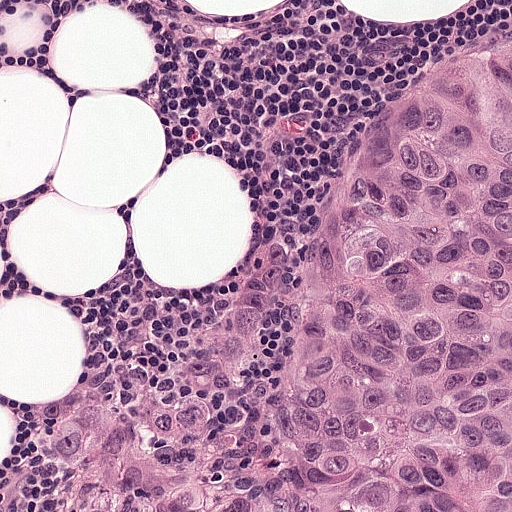
This is a crop of a whole-slide image: an H&E-stained breast-cancer sentinel lymph node section at roughly 20× magnification (the crop spans about 0.25 mm).
Metastatic tumour outline, simplified to 9 points and listed clockwise in crop pixels (x, y): (510, 33), (511, 511), (32, 511), (32, 434), (49, 412), (186, 366), (320, 204), (388, 96), (434, 58).
The annotated tumour makes up about 50% of the crop.